A 1-mm field of an H&E-stained sentinel lymph node from a breast-cancer patient (whole-slide image), shown at about 5×.
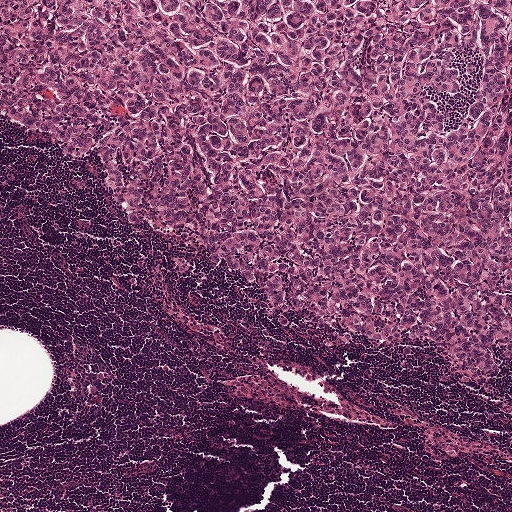
Question: Where is the metastatic tumour in this field?
Answer: One metastatic tumour region; its boundary, reduced to 12 corners and listed clockwise: (0, 0), (511, 0), (511, 397), (467, 396), (402, 351), (337, 354), (315, 327), (286, 322), (230, 276), (132, 228), (34, 139), (2, 135).
The annotated tumour makes up about 55% of the crop.